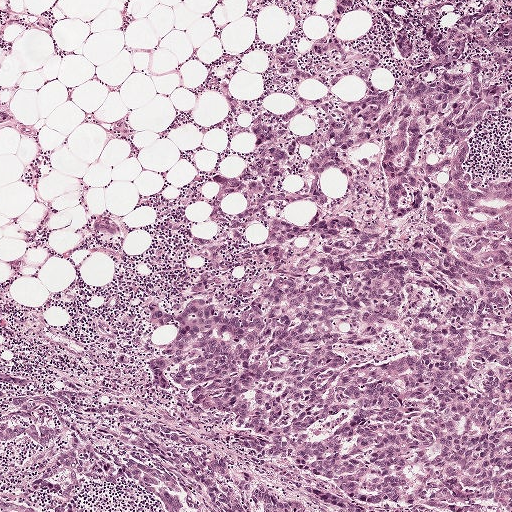
H&E-stained section of a sentinel lymph node (breast cancer), from a whole-slide image, viewed at about 5×: the field is about 1 mm across.
This field holds annotated metastatic tumour.
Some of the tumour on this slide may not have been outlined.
The outlined metastatic tumour's edge, as a closed clockwise path of 24 points: (462, 57), (501, 90), (467, 168), (487, 185), (511, 178), (511, 511), (412, 511), (348, 494), (245, 455), (216, 418), (145, 375), (179, 326), (141, 325), (142, 301), (162, 290), (192, 307), (210, 294), (252, 310), (272, 210), (382, 221), (370, 144), (330, 172), (304, 169), (318, 134).
The annotated tumour makes up about 40% of the crop.